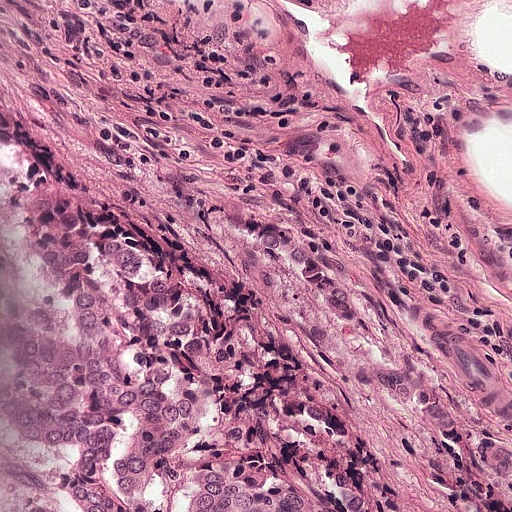
This is a crop of a whole-slide image: an H&E-stained breast-cancer sentinel lymph node section at roughly 20× magnification (the crop spans about 0.25 mm).
The outlined metastatic tumour's edge, as a closed clockwise path of 12 points: (122, 264), (132, 264), (142, 284), (162, 294), (182, 335), (343, 511), (50, 511), (70, 488), (70, 457), (81, 457), (81, 436), (122, 376).
Tumour covers about 15% of the frame.